H&E-stained section of a sentinel lymph node (breast cancer), from a whole-slide image, viewed at about 20×: the field is about 0.23 mm across.
Image:
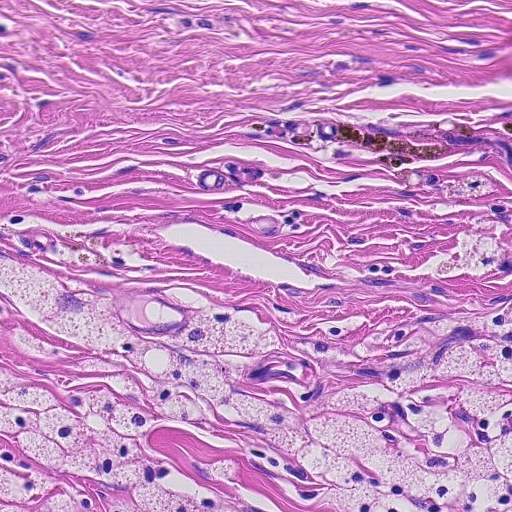
Question:
Is there metastatic carcinoma in this field?
Answer:
No, this field holds no outlined metastasis.